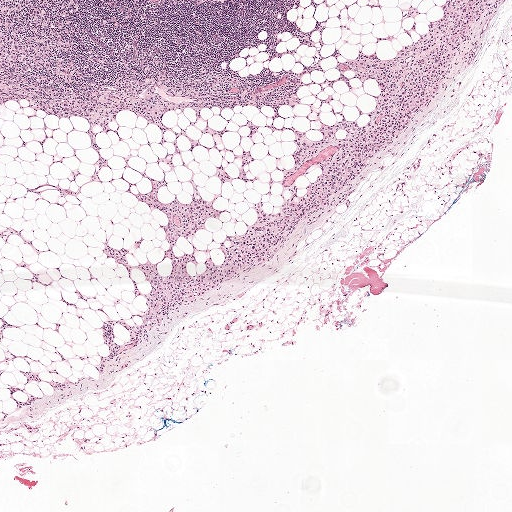
This is a crop of a whole-slide image: an H&E-stained breast-cancer sentinel lymph node section at roughly 2.5× magnification (the crop spans about 2.0 mm).
Boundaries of two metastatic tumour regions, simplified and listed clockwise, largest first: region 1: (229, 148), (240, 153), (242, 150), (247, 149), (250, 148), (249, 153), (253, 158), (244, 164), (244, 171), (246, 174), (249, 176), (257, 176), (256, 180), (252, 183), (244, 184), (241, 178), (238, 178), (230, 182), (225, 181), (224, 184), (220, 184), (213, 174), (216, 167), (219, 164), (223, 164), (227, 174), (237, 175), (237, 167), (239, 165), (240, 161), (239, 159), (230, 155); region 2: (28, 369), (31, 371), (36, 372), (40, 377), (43, 379), (55, 379), (60, 381), (63, 385), (63, 389), (62, 389), (49, 385), (41, 380), (35, 380), (26, 384), (24, 390), (16, 389), (13, 390), (13, 398), (18, 402), (23, 402), (27, 399), (27, 394), (28, 394), (37, 396), (38, 397), (36, 399), (32, 399), (26, 402), (22, 406), (19, 406), (10, 397), (8, 388), (8, 386), (15, 387), (20, 386), (24, 384), (25, 378), (20, 371).
One more annotated tumour region covers about 20% of the frame and lies mostly in its top half.
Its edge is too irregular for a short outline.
About 20% of this field is tumour.